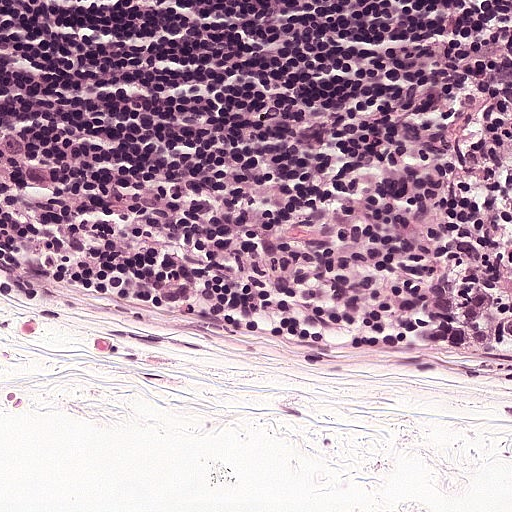
Lymph node section stained with H&E, from a whole-slide image of a breast-cancer sentinel node. Magnification about 20×, about 0.25 mm across the frame.
Question: Where is the metastatic tumour in this field? Give each region's outline as (x, y) pixel points.
Answer: Tumour region outline (a closed clockwise path, crop pixels): (510, 58), (511, 367), (390, 357), (203, 312), (162, 294), (120, 242), (116, 188), (140, 162), (175, 148), (255, 146), (355, 116), (427, 76).
Tumour covers about 30% of the frame.